Lymph node section stained with H&E, from a whole-slide image of a breast-cancer sentinel node. Magnification about 5×, about 0.93 mm across the frame.
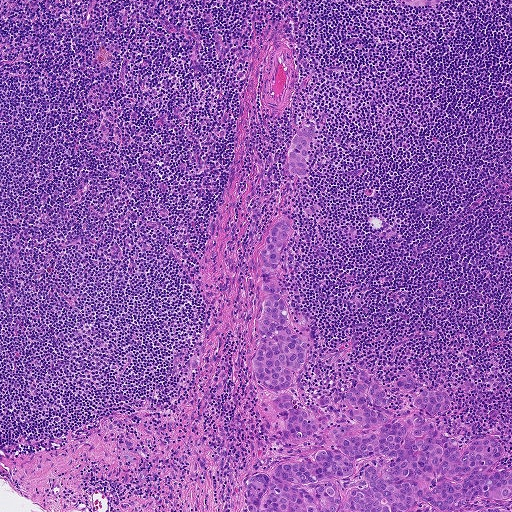
Outlines of three tumour regions, largest first (closed clockwise paths, crop pixels): region 1: (281, 219), (292, 234), (281, 292), (312, 347), (291, 392), (317, 406), (363, 369), (385, 386), (394, 417), (417, 412), (393, 386), (398, 376), (416, 377), (416, 395), (443, 392), (448, 412), (428, 418), (459, 451), (476, 437), (499, 440), (492, 468), (511, 469), (511, 500), (458, 510), (511, 511), (242, 511), (248, 478), (339, 452), (326, 431), (277, 438), (284, 416), (251, 361), (257, 251); region 2: (304, 122), (315, 127), (315, 140), (308, 152), (308, 177), (294, 177), (288, 168), (285, 156), (294, 131); region 3: (392, 0), (445, 0), (437, 5), (411, 8), (396, 3).
About 10% of this field is tumour.